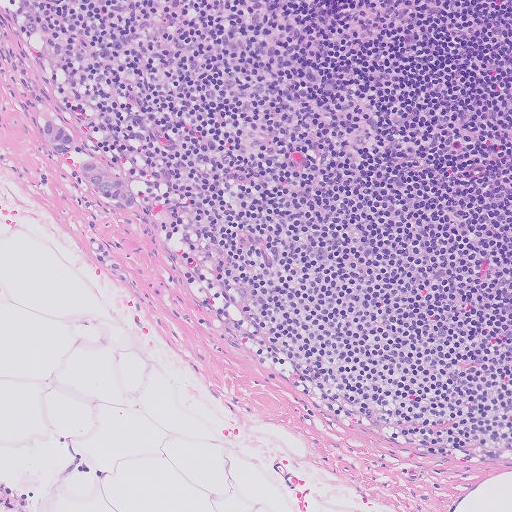
Lymph node section stained with H&E, from a whole-slide image of a breast-cancer sentinel node. Magnification about 10×, about 0.51 mm across the frame.
Outlines of two tumour regions, largest first (closed clockwise paths, crop pixels): region 1: (78, 160), (93, 160), (101, 164), (132, 194), (135, 201), (133, 208), (127, 212), (120, 212), (102, 199), (94, 187), (76, 173), (74, 166); region 2: (49, 117), (70, 132), (74, 138), (74, 145), (72, 152), (58, 155), (48, 146), (39, 126), (42, 118).
The annotated tumour makes up under 5% of the crop.